This is a crop of a whole-slide image: an H&E-stained breast-cancer sentinel lymph node section at roughly 10× magnification (the crop spans about 0.46 mm).
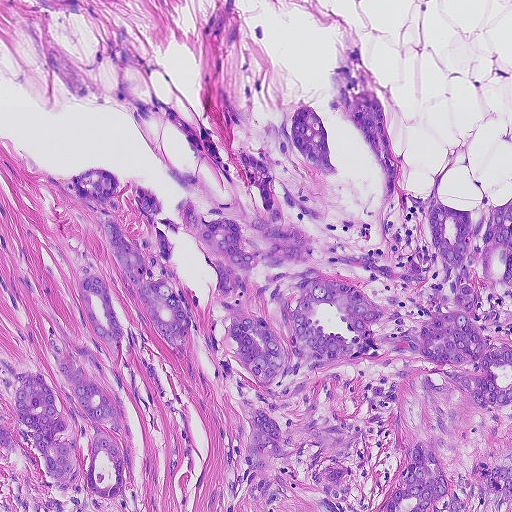
Boundaries of four metastatic tumour regions, simplified and listed clockwise, largest first: region 1: (358, 38), (399, 177), (382, 258), (430, 251), (405, 196), (439, 172), (475, 224), (511, 198), (511, 511), (221, 511), (245, 444), (182, 215), (213, 196), (166, 165), (262, 211), (238, 144), (290, 186), (308, 105), (339, 174), (307, 165), (311, 230), (379, 244), (378, 161), (326, 106); region 2: (49, 319), (94, 356), (106, 374), (83, 360), (88, 370), (102, 388), (118, 392), (130, 424), (129, 495), (92, 494), (94, 511), (0, 511), (0, 355), (18, 373), (39, 371), (48, 377), (66, 419), (65, 397), (46, 344); region 3: (110, 170), (118, 181), (119, 216), (130, 238), (142, 237), (148, 226), (133, 208), (131, 179), (160, 201), (161, 212), (156, 218), (168, 218), (178, 225), (176, 236), (159, 223), (156, 227), (171, 245), (169, 258), (191, 316), (191, 328), (185, 340), (190, 363), (163, 340), (133, 301), (108, 288), (124, 334), (116, 343), (99, 341), (80, 305), (83, 244), (104, 274), (129, 297), (93, 220), (67, 191), (69, 179), (78, 171); region 4: (0, 271), (21, 295), (22, 307), (18, 317), (10, 310), (0, 293).
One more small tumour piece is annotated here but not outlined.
Tumour covers about 50% of the frame.